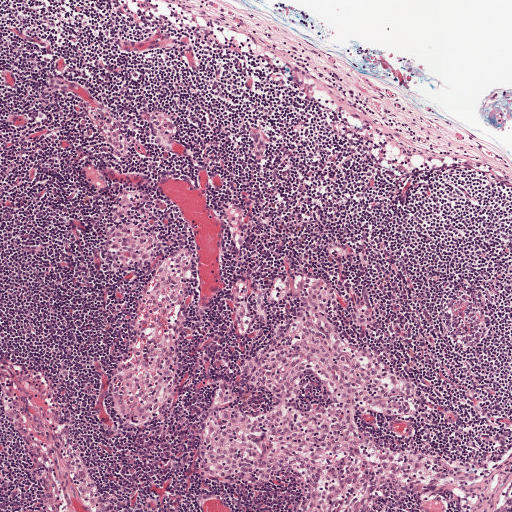
H&E-stained section of a sentinel lymph node (breast cancer), from a whole-slide image, viewed at about 5×: the field is about 1 mm across.